A 0.93-mm field of an H&E-stained sentinel lymph node from a breast-cancer patient (whole-slide image), shown at about 5×.
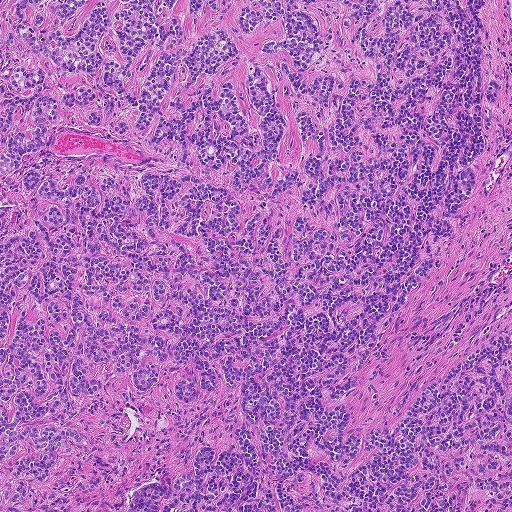
Metastatic tumour is annotated in this field.
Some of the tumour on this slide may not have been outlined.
Metastatic tumour outline, simplified to 20 points and listed clockwise in crop pixels (x, y): (0, 0), (489, 0), (481, 91), (494, 77), (502, 83), (488, 106), (486, 154), (470, 166), (476, 191), (452, 220), (439, 267), (341, 401), (350, 427), (365, 434), (386, 411), (390, 430), (419, 390), (507, 325), (511, 511), (0, 511).
The annotated tumour makes up about 90% of the crop.